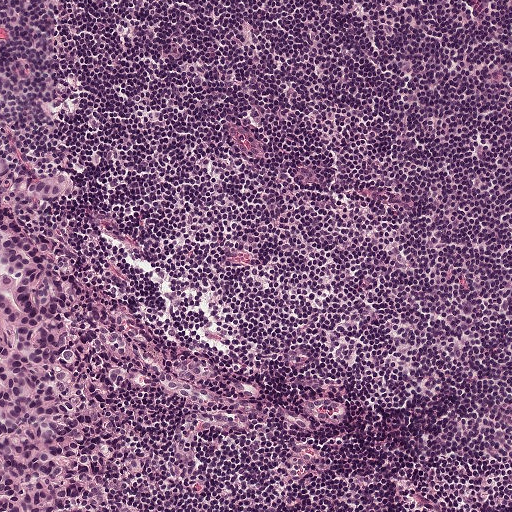
This is a crop of a whole-slide image: an H&E-stained breast-cancer sentinel lymph node section at roughly 10× magnification (the crop spans about 0.5 mm).
Metastatic tumour outline, simplified to 21 points and listed clockwise in crop pixels (x, y): (0, 122), (23, 158), (78, 178), (54, 228), (80, 289), (171, 351), (214, 361), (216, 383), (247, 383), (276, 421), (266, 434), (206, 440), (197, 478), (182, 486), (174, 448), (204, 416), (130, 378), (116, 382), (152, 467), (143, 511), (0, 511).
About 20% of this field is tumour.